A 1.0-mm field of an H&E-stained sentinel lymph node from a breast-cancer patient (whole-slide image), shown at about 5×.
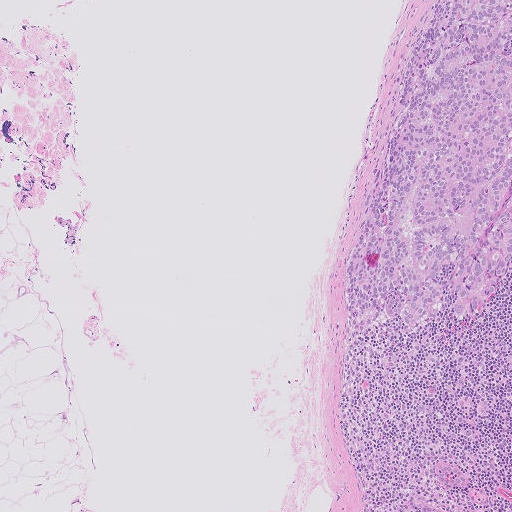
Question: Trace the edge of each tumour region in this crop, as (x, y) pixel points.
Answer: One metastatic tumour region; its boundary, reduced to 16 corners and listed clockwise: (511, 0), (511, 269), (476, 317), (439, 314), (413, 328), (403, 324), (407, 304), (394, 290), (369, 328), (351, 334), (346, 264), (374, 183), (373, 163), (397, 118), (405, 61), (432, 5).
About 15% of this field is tumour.